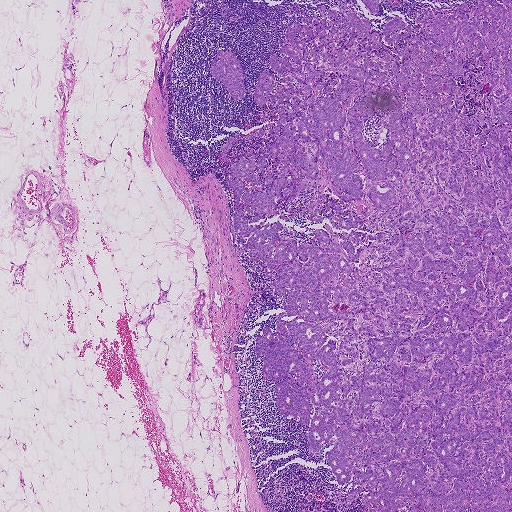
H&E-stained section of a sentinel lymph node (breast cancer), from a whole-slide image, viewed at about 2.5×: the field is about 1.9 mm across.
Outlines of two tumour regions, largest first (closed clockwise paths, crop pixels): region 1: (356, 0), (379, 0), (379, 29), (511, 0), (511, 511), (366, 511), (361, 492), (337, 510), (353, 485), (327, 465), (334, 445), (310, 453), (308, 424), (278, 411), (255, 350), (284, 310), (231, 228), (221, 147), (277, 124), (260, 107), (269, 56), (322, 5), (364, 18); region 2: (228, 49), (232, 52), (239, 61), (245, 94), (245, 98), (237, 101), (231, 96), (221, 82), (211, 75), (210, 63), (216, 51), (220, 50), (224, 52).
About 45% of the image area is annotated as tumour.